Image:
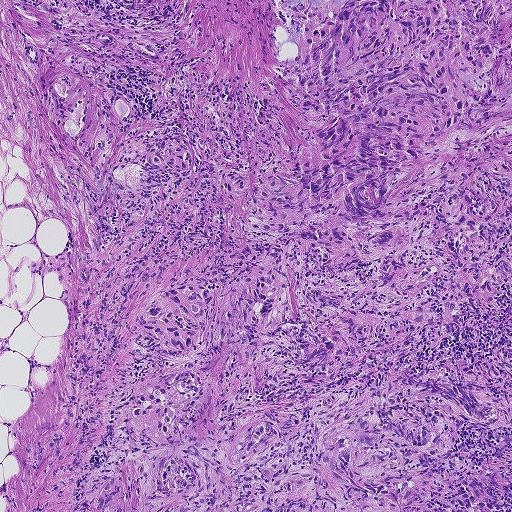
A 0.93-mm field of an H&E-stained sentinel lymph node from a breast-cancer patient (whole-slide image), shown at about 5×.
Question:
Show where the tumour is in this image.
Answer:
Outlines of two tumour regions, largest first (closed clockwise paths, crop pixels): region 1: (511, 0), (511, 511), (69, 511), (144, 451), (126, 404), (151, 364), (130, 350), (130, 318), (170, 276), (278, 236), (248, 226), (254, 208), (226, 197), (223, 174), (258, 186), (262, 173), (320, 159), (295, 124), (319, 116), (288, 104), (276, 81), (299, 33), (274, 6); region 2: (171, 146), (182, 147), (191, 154), (191, 164), (182, 169), (170, 168), (167, 166), (157, 169), (148, 163), (149, 152), (160, 152), (164, 154).
The annotated tumour makes up about 60% of the crop.